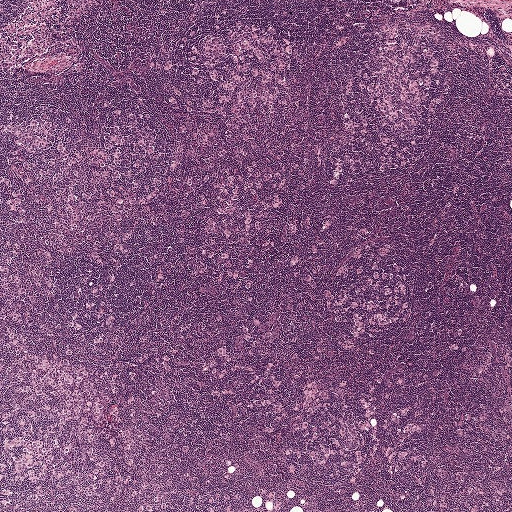
Lymph node section stained with H&E, from a whole-slide image of a breast-cancer sentinel node. Magnification about 2.5×, about 2.0 mm across the frame.
Boundaries of five metastatic tumour regions, simplified and listed clockwise, largest first: region 1: (235, 174), (364, 232), (405, 277), (407, 333), (391, 344), (349, 343), (291, 317), (190, 296), (169, 279), (169, 261), (195, 194); region 2: (40, 115), (135, 115), (163, 153), (163, 189), (139, 234), (86, 261), (47, 295), (0, 309), (0, 139), (10, 139); region 3: (14, 332), (38, 347), (69, 347), (80, 361), (117, 377), (132, 403), (121, 412), (136, 456), (159, 478), (161, 498), (145, 507), (115, 491), (89, 501), (24, 494), (1, 506), (0, 350); region 4: (416, 20), (436, 37), (445, 63), (444, 107), (438, 129), (420, 158), (397, 171), (370, 171), (349, 156), (339, 126), (345, 111), (365, 93), (368, 40), (388, 25); region 5: (245, 24), (289, 40), (297, 50), (298, 60), (289, 93), (266, 129), (243, 145), (233, 146), (222, 144), (191, 114), (172, 107), (168, 95), (188, 73), (201, 41).
About 35% of this field is tumour.